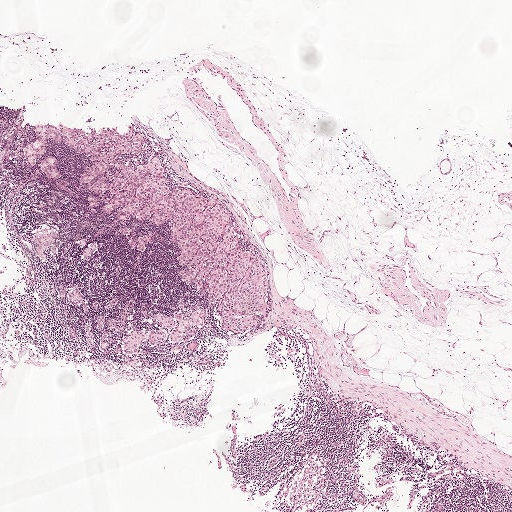
Lymph node section stained with H&E, from a whole-slide image of a breast-cancer sentinel node. Magnification about 2.5×, about 2.0 mm across the frame.
Seven metastatic tumour regions, each outlined as a closed clockwise path in crop pixels (x, y), largest first: region 1: (60, 122), (86, 129), (111, 124), (122, 134), (130, 124), (145, 133), (165, 170), (167, 190), (184, 180), (216, 199), (241, 247), (264, 259), (268, 308), (255, 326), (233, 332), (224, 328), (211, 300), (174, 273), (178, 250), (168, 240), (166, 221), (102, 213), (111, 196), (104, 189), (95, 191), (95, 213), (90, 212), (87, 187), (101, 174), (82, 182), (79, 176), (91, 164), (68, 145), (46, 140), (42, 153), (26, 166), (20, 150), (34, 139), (33, 124); region 2: (199, 307), (203, 311), (202, 326), (192, 324), (187, 326), (181, 331), (175, 343), (171, 343), (166, 336), (154, 344), (141, 340), (137, 355), (121, 352), (123, 336), (131, 327), (142, 331), (164, 331), (154, 314), (173, 316), (176, 313), (185, 317); region 3: (42, 227), (53, 230), (58, 236), (58, 239), (53, 240), (55, 254), (48, 253), (47, 246), (45, 246), (42, 258), (34, 255), (33, 240), (29, 236); region 4: (125, 225), (129, 228), (129, 235), (136, 239), (148, 230), (151, 237), (150, 242), (145, 244), (143, 250), (136, 250), (125, 243), (126, 238), (116, 231), (115, 226); region 5: (49, 155), (55, 159), (58, 174), (58, 179), (50, 179), (38, 169), (38, 162); region 6: (73, 290), (78, 290), (79, 291), (80, 296), (80, 299), (79, 302), (76, 304), (70, 304), (66, 300), (65, 298), (66, 293); region 7: (89, 242), (94, 243), (95, 245), (95, 249), (87, 258), (82, 258), (81, 251).
About 10% of the image area is annotated as tumour.